H&E-stained section of a sentinel lymph node (breast cancer), from a whole-slide image, viewed at about 5×: the field is about 1 mm across.
Question: 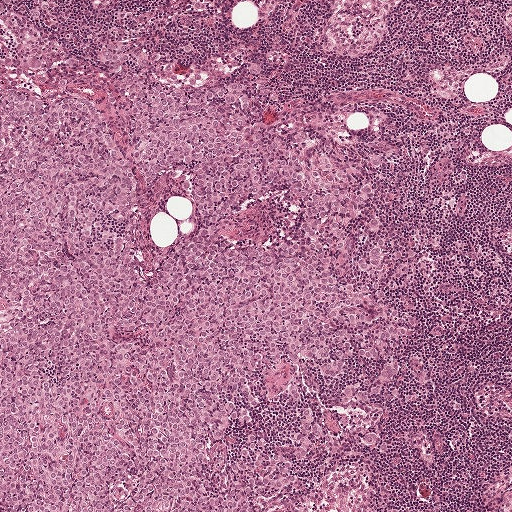
About how much of this crop is taken up by metastatic carcinoma?

Choices:
 (A) about 25% to 45%
 (B) about 5% or less
 (C) about 10% to 20%
 (D) about 50% or more
 (E) none: no tumour is outlined

Answer: (D) about 50% or more
About 50% of the field is tumour.
Outlines of two tumour regions, largest first (closed clockwise paths, crop pixels): region 1: (104, 44), (142, 46), (144, 76), (179, 89), (257, 62), (272, 94), (256, 122), (326, 132), (365, 174), (350, 238), (360, 258), (384, 240), (381, 270), (341, 278), (385, 298), (341, 316), (408, 320), (383, 348), (400, 375), (352, 402), (341, 388), (375, 364), (331, 380), (261, 366), (248, 426), (203, 459), (267, 440), (296, 481), (263, 511), (0, 511), (0, 47), (36, 57), (110, 132), (146, 271), (196, 221), (183, 178), (141, 179), (101, 100), (132, 67), (97, 66); region 2: (287, 383), (296, 386), (300, 394), (297, 403), (313, 412), (312, 423), (318, 424), (322, 431), (322, 438), (316, 443), (312, 455), (302, 459), (294, 458), (291, 455), (291, 444), (298, 423), (298, 416), (296, 408), (283, 398).